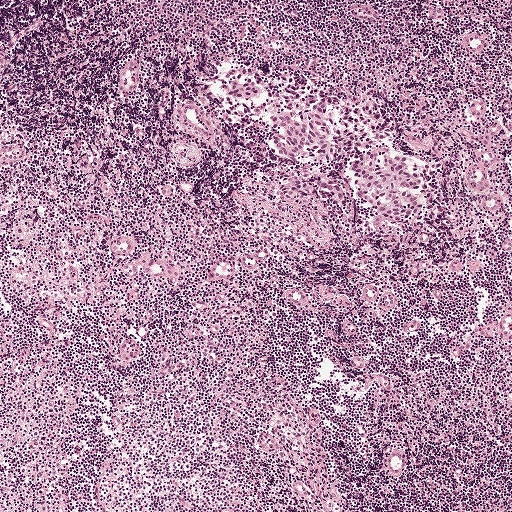
A 1-mm field of an H&E-stained sentinel lymph node from a breast-cancer patient (whole-slide image), shown at about 5×.
Two metastatic tumour regions, each outlined as a closed clockwise path in crop pixels (x, y), largest first: region 1: (231, 66), (268, 68), (284, 80), (351, 93), (382, 110), (392, 124), (387, 140), (442, 177), (445, 206), (441, 214), (431, 218), (425, 200), (409, 219), (382, 216), (360, 196), (354, 168), (342, 174), (314, 158), (296, 164), (275, 152), (270, 122), (235, 113), (221, 93), (218, 82); region 2: (291, 174), (298, 174), (309, 179), (336, 180), (345, 187), (343, 200), (337, 203), (320, 194), (302, 195), (297, 197), (284, 196), (280, 187), (289, 180).
About 5% of this field is tumour.